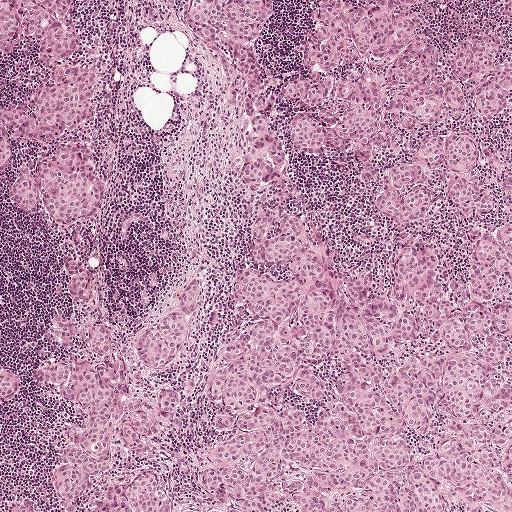
H&E-stained section of a sentinel lymph node (breast cancer), from a whole-slide image, viewed at about 5×: the field is about 1 mm across.
Metastatic tumour is annotated in this field.
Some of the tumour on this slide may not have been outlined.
Outlines of seven tumour regions, largest first (closed clockwise paths, crop pixels): region 1: (187, 0), (268, 0), (301, 210), (379, 283), (399, 233), (467, 276), (465, 215), (432, 171), (425, 218), (376, 209), (385, 152), (358, 186), (293, 148), (282, 88), (320, 2), (455, 0), (426, 35), (445, 54), (498, 32), (511, 105), (424, 133), (491, 138), (511, 511), (55, 502), (63, 414), (34, 373), (71, 308), (62, 252), (127, 348), (206, 279), (141, 381), (179, 395), (167, 442), (211, 439), (172, 374), (242, 319), (247, 123); region 2: (0, 0), (75, 0), (76, 22), (88, 46), (101, 59), (98, 115), (94, 121), (41, 138), (13, 140), (2, 128), (2, 109), (41, 93), (44, 73), (35, 48), (21, 39), (1, 55); region 3: (60, 144), (84, 145), (91, 165), (104, 179), (109, 190), (107, 210), (101, 217), (62, 227), (54, 224), (42, 214), (22, 214), (9, 208), (9, 190), (14, 181), (37, 168); region 4: (0, 362), (10, 366), (21, 379), (21, 388), (10, 405), (1, 406); region 5: (0, 132), (13, 146), (12, 168), (4, 178), (0, 179); region 6: (28, 496), (29, 497), (41, 503), (41, 504), (41, 511), (9, 511), (10, 509), (16, 502), (22, 499); region 7: (505, 0), (511, 0), (511, 18), (504, 12).
The annotated tumour makes up about 65% of the crop.